Image:
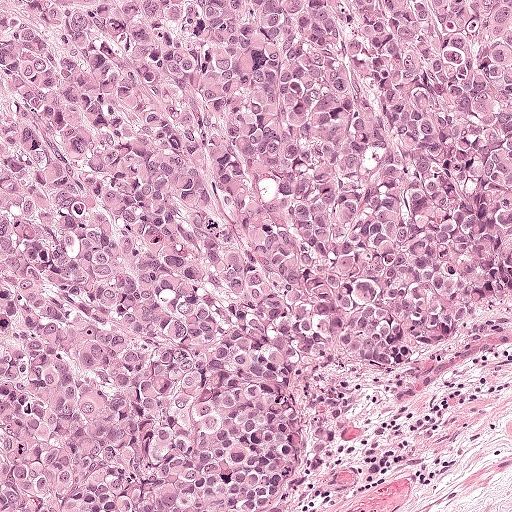
This is a crop of a whole-slide image: an H&E-stained breast-cancer sentinel lymph node section at roughly 10× magnification (the crop spans about 0.5 mm).
Question:
Does this lymph node field contain metastatic tumour?
Answer:
Yes.
The outlined metastatic tumour's edge, as a closed clockwise path of 6 points: (0, 0), (511, 0), (511, 327), (380, 420), (313, 511), (0, 511).
About 90% of this field is tumour.

Image:
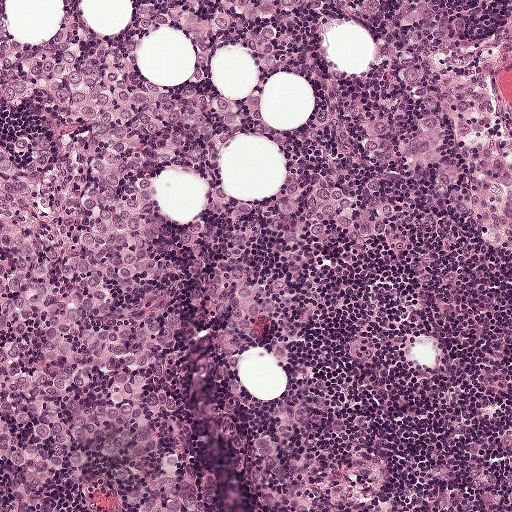
This is a crop of a whole-slide image: an H&E-stained breast-cancer sentinel lymph node section at roughly 10× magnification (the crop spans about 0.5 mm).
Question:
Does this lymph node field contain metastatic tumour?
Answer:
Yes.
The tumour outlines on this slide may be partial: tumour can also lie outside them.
The outlined metastatic tumour's edge, as a closed clockwise path of 22 points: (0, 0), (34, 43), (56, 41), (64, 0), (95, 32), (130, 22), (129, 0), (407, 0), (442, 32), (442, 195), (227, 375), (268, 403), (328, 399), (386, 510), (267, 511), (219, 400), (228, 247), (194, 216), (202, 181), (164, 168), (202, 511), (0, 511).
The outline encloses five non-tumour holes totalling about 5% of the region's area.
About 60% of the image area is annotated as tumour.

Image:
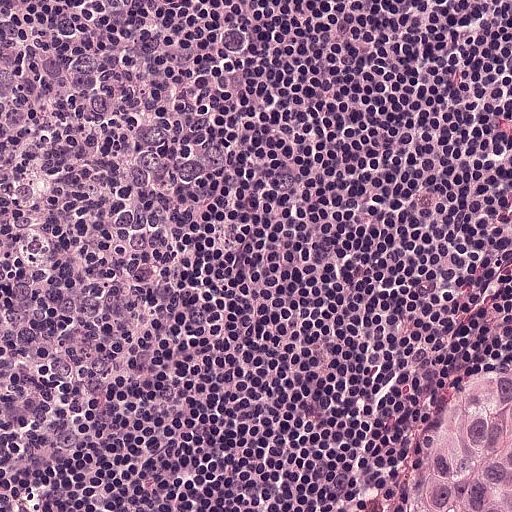
A 0.25-mm field of an H&E-stained sentinel lymph node from a breast-cancer patient (whole-slide image), shown at about 20×.
Question:
Does this lymph node field contain metastatic tumour?
Answer:
Yes.
The outlined metastatic tumour's edge, as a closed clockwise path of 10 points: (510, 346), (511, 511), (312, 511), (322, 497), (350, 486), (368, 466), (385, 418), (416, 383), (442, 374), (448, 366).
The annotated tumour makes up about 10% of the crop.

Image:
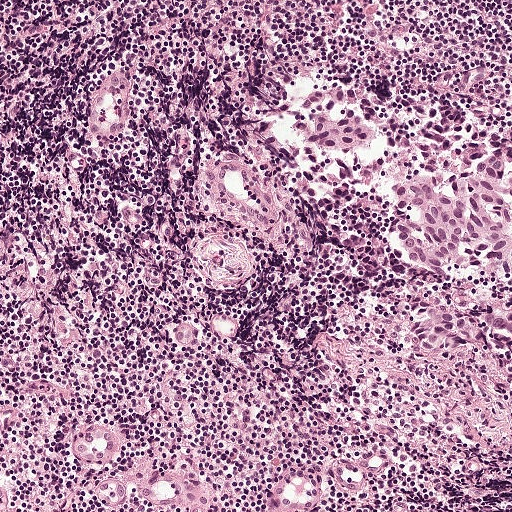
Lymph node section stained with H&E, from a whole-slide image of a breast-cancer sentinel node. Magnification about 10×, about 0.5 mm across the frame.
Question:
Does this lymph node field contain metastatic tumour?
Answer:
Yes.
Boundaries of two metastatic tumour regions, simplified and listed clockwise, largest first: region 1: (314, 85), (381, 88), (421, 113), (481, 121), (511, 134), (511, 287), (480, 269), (449, 280), (427, 274), (400, 253), (390, 197), (316, 174), (288, 120), (301, 94); region 2: (434, 300), (448, 300), (469, 311), (511, 312), (511, 352), (491, 341), (456, 343), (446, 348), (426, 348), (420, 346), (414, 338), (413, 326), (419, 318), (430, 313).
About 10% of the image area is annotated as tumour.